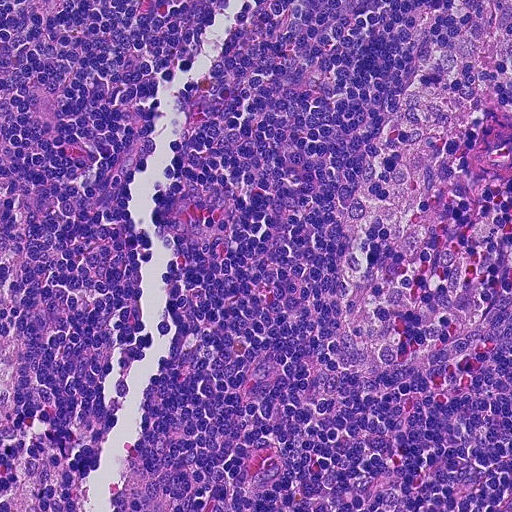
This is a crop of a whole-slide image: an H&E-stained breast-cancer sentinel lymph node section at roughly 20× magnification (the crop spans about 0.23 mm).